Question: 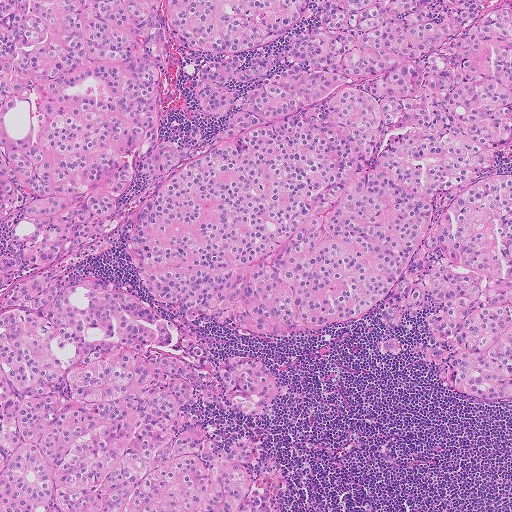
A 1.0-mm field of an H&E-stained sentinel lymph node from a breast-cancer patient (whole-slide image), shown at about 5×.
About how much of this crop is taken up by metastatic carcinoma?

Choices:
 (A) about 50% or more
 (B) about 5% or less
 (C) about 25% to 45%
 (D) about 10% to 20%
 (E) none: no tumour is outlined

Answer: (A) about 50% or more
About 85% of the field is tumour.
Metastatic tumour outline, simplified to 18 points and listed clockwise in crop pixels (x, y): (0, 0), (511, 0), (511, 399), (446, 392), (431, 368), (379, 345), (370, 318), (316, 338), (206, 326), (196, 344), (224, 340), (252, 353), (288, 395), (272, 417), (216, 418), (270, 443), (305, 511), (0, 511).